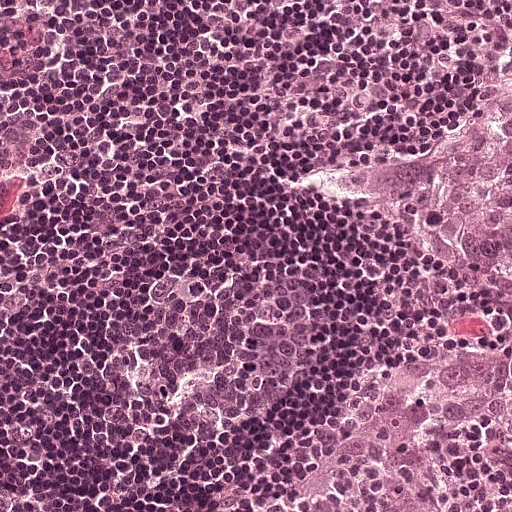
Lymph node section stained with H&E, from a whole-slide image of a breast-cancer sentinel node. Magnification about 20×, about 0.25 mm across the frame.
One metastatic tumour region; its boundary, reduced to 11 corners and listed clockwise: (497, 102), (511, 104), (511, 511), (308, 511), (368, 395), (422, 360), (510, 338), (496, 291), (471, 264), (348, 191), (339, 172).
Tumour covers about 15% of the frame.